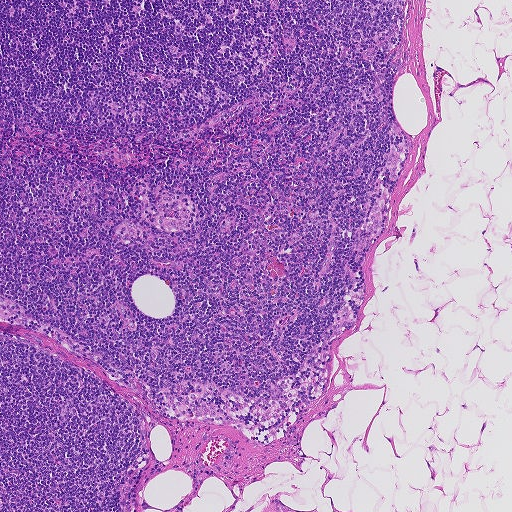
A 0.93-mm field of an H&E-stained sentinel lymph node from a breast-cancer patient (whole-slide image), shown at about 5×.
Question: Is there metastatic carcinoma in this field?
Answer: No. No metastatic tumour is outlined in this field.